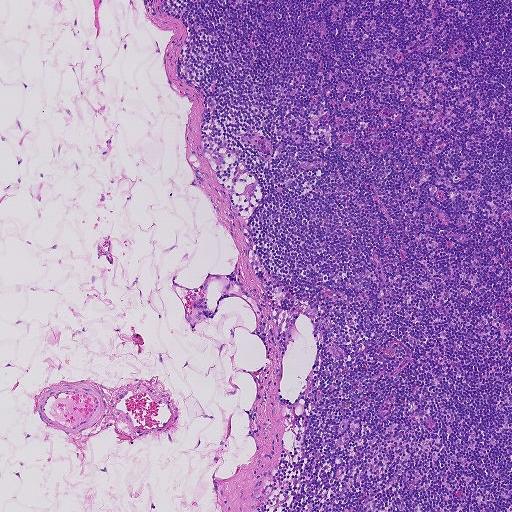
A 0.93-mm field of an H&E-stained sentinel lymph node from a breast-cancer patient (whole-slide image), shown at about 5×.
Question: Is any metastatic breast cancer visible in this crop?
Answer: No. No metastatic tumour is outlined in this field.